Question: 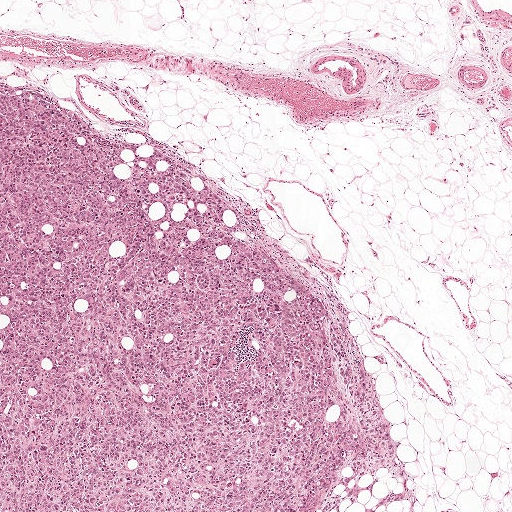
This is a crop of a whole-slide image: an H&E-stained breast-cancer sentinel lymph node section at roughly 2.5× magnification (the crop spans about 2.0 mm).
Roughly what share of this field is metastatic tumour?

Choices:
 (A) about 5% or less
 (B) none: no tumour is outlined
 (C) about 25% to 45%
 (D) about 10% to 20%
 (E) about 50% or more

Answer: (C) about 25% to 45%
About 45% of the field is tumour.
One metastatic tumour region; its boundary, reduced to 9 corners and listed clockwise: (0, 81), (54, 91), (106, 131), (140, 138), (211, 180), (349, 327), (410, 487), (410, 505), (0, 511).